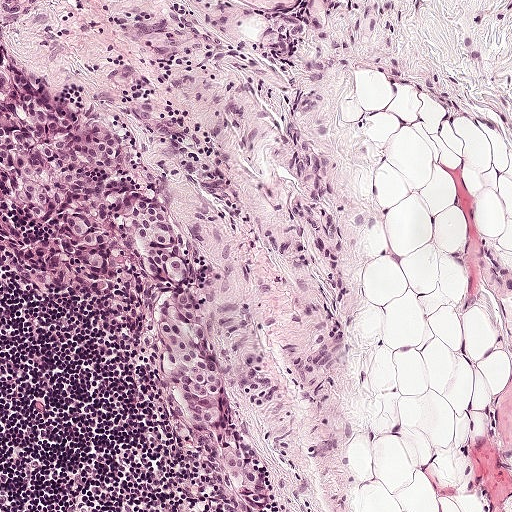
Lymph node section stained with H&E, from a whole-slide image of a breast-cancer sentinel node. Magnification about 10×, about 0.5 mm across the frame.
Tumour region outline (a closed clockwise path, crop pixels): (0, 55), (94, 118), (120, 152), (156, 176), (199, 264), (207, 333), (233, 400), (232, 425), (259, 454), (273, 507), (245, 502), (225, 469), (178, 426), (155, 372), (143, 272), (52, 294), (1, 272).
About 15% of this field is tumour.